Question: 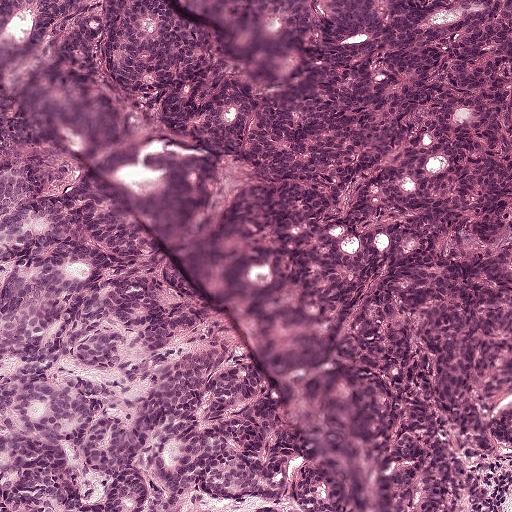
A 0.5-mm field of an H&E-stained sentinel lymph node from a breast-cancer patient (whole-slide image), shown at about 10×.
Estimate the proportion of this field that is metastatic tumour.

Choices:
 (A) about 50% or more
 (B) about 5% or less
 (C) about 25% to 45%
 (D) about 10% to 20%
 (E) none: no tumour is outlined

Answer: (A) about 50% or more
About 75% of the field is tumour.
Boundaries of two metastatic tumour regions, simplified and listed clockwise, largest first: region 1: (0, 0), (174, 0), (198, 44), (276, 84), (319, 76), (326, 28), (364, 0), (511, 0), (511, 313), (461, 377), (470, 405), (511, 406), (511, 493), (479, 511), (413, 507), (287, 298), (171, 137), (103, 78), (4, 22); region 2: (0, 96), (232, 336), (282, 449), (328, 511), (0, 511).